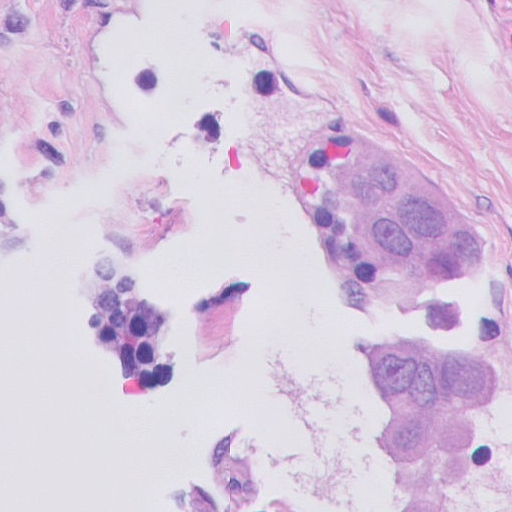
H&E-stained section of a sentinel lymph node (breast cancer), from a whole-slide image, viewed at about 40×: the field is about 0.13 mm across.
Two metastatic tumour regions, each outlined as a closed clockwise path in crop pixels (x, y), largest first: region 1: (351, 131), (377, 141), (433, 181), (451, 203), (489, 258), (460, 293), (462, 326), (435, 334), (415, 293), (387, 290), (328, 195), (318, 169), (321, 140); region 2: (400, 340), (457, 350), (480, 348), (502, 362), (499, 392), (477, 411), (467, 466), (449, 486), (445, 511), (397, 511), (390, 474), (376, 451), (377, 394), (361, 369), (372, 343).
About 15% of the image area is annotated as tumour.